Image:
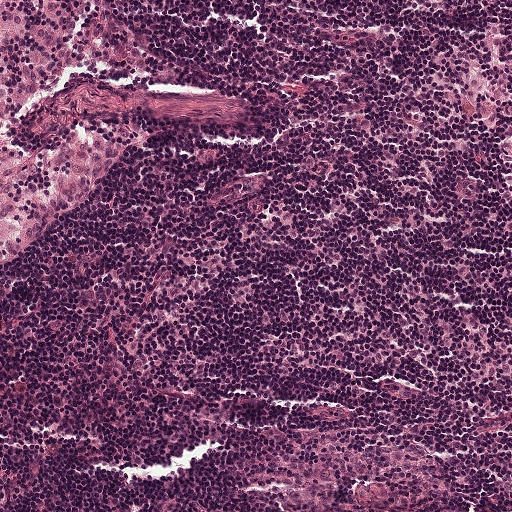
This is a crop of a whole-slide image: an H&E-stained breast-cancer sentinel lymph node section at roughly 10× magnification (the crop spans about 0.5 mm).
Question:
Does this lymph node field contain metastatic tumour?
Answer:
No, this field holds no outlined metastasis.